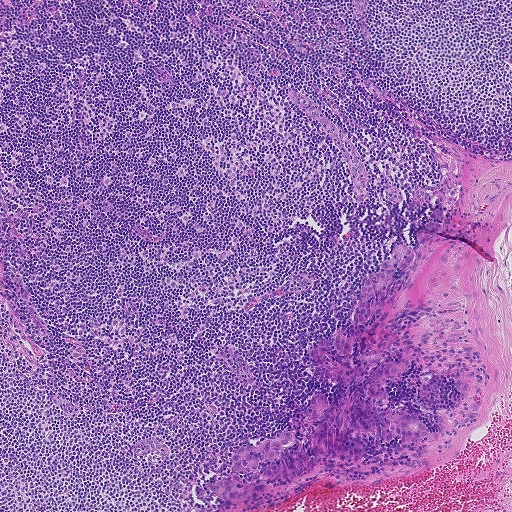
H&E-stained section of a sentinel lymph node (breast cancer), from a whole-slide image, viewed at about 5×: the field is about 0.93 mm across.
Question: Is any metastatic breast cancer visible in this crop?
Answer: Yes.
Boundaries of three metastatic tumour regions, simplified and listed clockwise, largest first: region 1: (394, 247), (412, 248), (415, 284), (387, 325), (398, 338), (362, 359), (367, 377), (408, 354), (409, 367), (366, 405), (430, 430), (395, 440), (348, 430), (368, 456), (302, 449), (309, 460), (266, 482), (292, 481), (280, 492), (214, 496), (207, 484), (232, 473), (236, 449), (315, 424), (304, 419), (318, 392), (332, 405), (342, 396), (353, 379), (328, 380), (332, 365), (308, 350), (325, 338), (330, 355), (345, 357), (332, 336), (380, 312), (350, 322), (364, 278); region 2: (431, 221), (443, 224), (443, 228), (441, 231), (429, 234), (431, 238), (421, 243), (416, 238), (418, 231), (425, 229), (424, 224), (427, 222); region 3: (458, 378), (469, 384), (470, 387), (470, 390), (469, 393), (467, 394), (461, 393), (458, 391), (456, 388), (455, 382), (455, 379).
The annotated tumour makes up about 5% of the crop.